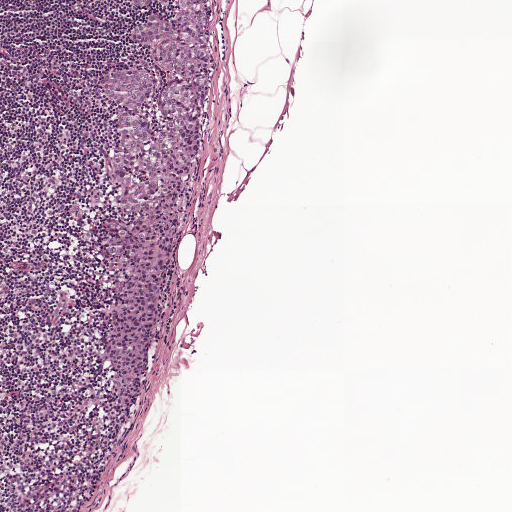
H&E-stained section of a sentinel lymph node (breast cancer), from a whole-slide image, viewed at about 5×: the field is about 1 mm across.
Metastatic tumour outline, simplified to 21 points and listed clockwise in crop pixels (x, y): (211, 0), (212, 44), (202, 162), (163, 332), (150, 342), (142, 394), (123, 411), (108, 397), (104, 337), (114, 196), (113, 108), (102, 84), (121, 67), (147, 69), (155, 80), (146, 118), (160, 130), (165, 78), (133, 38), (143, 13), (132, 6).
The annotated tumour makes up about 10% of the crop.